H&E-stained section of a sentinel lymph node (breast cancer), from a whole-slide image, viewed at about 5×: the field is about 1 mm across.
Image:
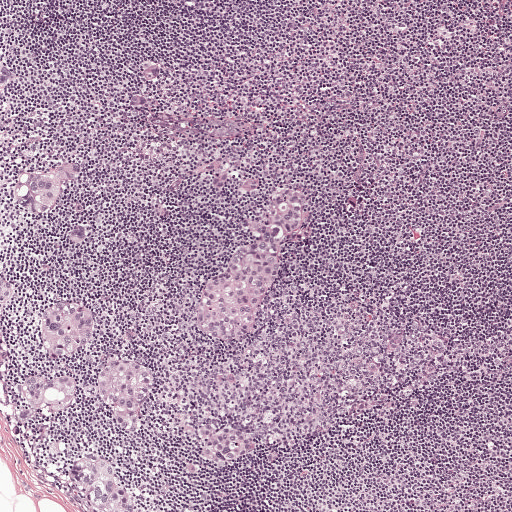
Question:
Outline the metastatic carcinoma in this image, as closed paths of (x, y) pixel coordinates.
Answer:
The eight largest tumour regions' boundaries, simplified and listed clockwise, largest first: region 1: (277, 187), (300, 191), (308, 200), (309, 233), (305, 238), (280, 245), (275, 273), (244, 331), (231, 338), (215, 337), (205, 330), (196, 313), (199, 293), (206, 281), (223, 271), (235, 248), (256, 240), (254, 234), (242, 228), (242, 223), (266, 211), (271, 191); region 2: (111, 358), (123, 358), (154, 371), (156, 384), (141, 407), (140, 428), (136, 436), (130, 438), (118, 434), (109, 414), (94, 399), (90, 391), (96, 371); region 3: (88, 452), (108, 456), (118, 464), (133, 494), (138, 511), (97, 511), (71, 494), (63, 482), (64, 466), (69, 460); region 4: (68, 372), (74, 372), (79, 376), (80, 389), (72, 409), (66, 415), (31, 422), (22, 440), (16, 440), (11, 436), (10, 430), (14, 415), (24, 407), (18, 395), (19, 385), (23, 378), (29, 374), (51, 376); region 5: (69, 159), (85, 161), (84, 173), (80, 178), (68, 182), (63, 186), (48, 210), (37, 215), (22, 213), (10, 194), (10, 186), (18, 171), (32, 168), (46, 169); region 6: (60, 300), (90, 310), (92, 317), (92, 325), (83, 345), (72, 355), (67, 356), (53, 356), (48, 353), (43, 343), (40, 324), (44, 310), (53, 302); region 7: (204, 423), (212, 423), (222, 426), (234, 425), (254, 434), (259, 438), (259, 445), (256, 450), (240, 463), (219, 465), (206, 460), (199, 461), (204, 465), (204, 472), (198, 474), (191, 474), (184, 471), (184, 465), (196, 461), (194, 455), (205, 444), (200, 440), (198, 427); region 8: (79, 222), (93, 227), (91, 241), (86, 246), (78, 247), (72, 245), (69, 240), (69, 232), (73, 226).
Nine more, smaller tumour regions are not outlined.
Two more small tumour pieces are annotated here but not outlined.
Tumour covers about 10% of the frame.